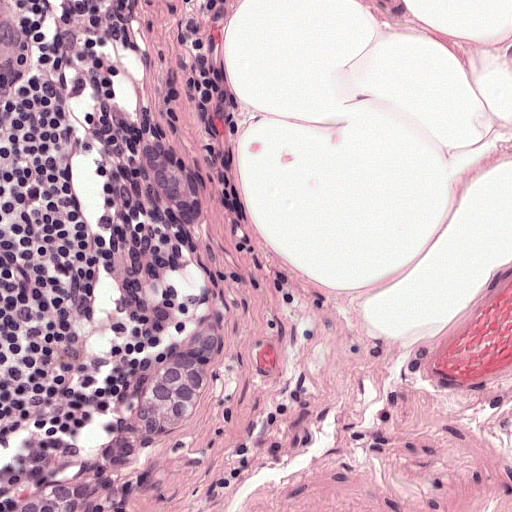
This is a crop of a whole-slide image: an H&E-stained breast-cancer sentinel lymph node section at roughly 20× magnification (the crop spans about 0.25 mm).
Two metastatic tumour regions, each outlined as a closed clockwise path in crop pixels (x, y), largest first: region 1: (210, 318), (221, 351), (210, 380), (174, 431), (104, 493), (78, 508), (68, 511), (19, 511), (20, 501), (64, 482), (90, 463), (148, 388); region 2: (144, 134), (168, 140), (204, 165), (204, 220), (184, 237), (157, 207), (142, 172).
About 5% of this field is tumour.